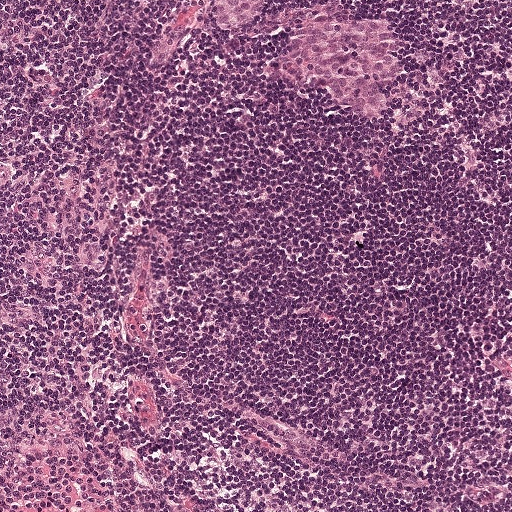
This is a crop of a whole-slide image: an H&E-stained breast-cancer sentinel lymph node section at roughly 10× magnification (the crop spans about 0.5 mm).
Boundaries of two metastatic tumour regions, simplified and listed clockwise, largest first: region 1: (309, 4), (338, 16), (369, 16), (390, 22), (396, 31), (401, 76), (387, 89), (383, 122), (356, 121), (311, 92), (283, 83), (276, 69), (276, 52), (284, 33), (275, 21); region 2: (261, 0), (261, 2), (258, 6), (256, 16), (242, 21), (238, 28), (233, 28), (209, 20), (206, 8), (209, 1).
The annotated tumour makes up about 5% of the crop.